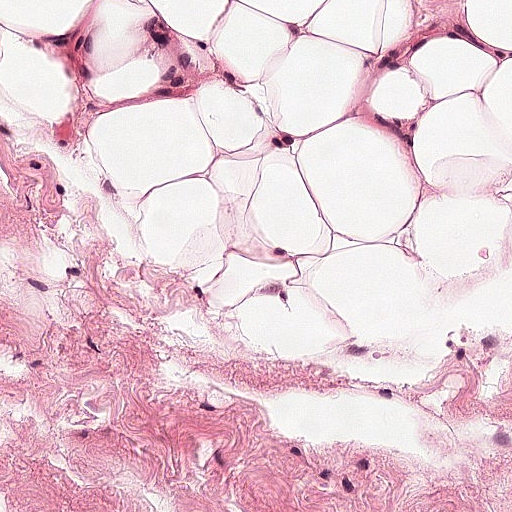
Lymph node section stained with H&E, from a whole-slide image of a breast-cancer sentinel node. Magnification about 20×, about 0.25 mm across the frame.
Question: Does this lymph node field contain metastatic tumour?
Answer: No. No metastatic tumour is outlined in this field.